Question: 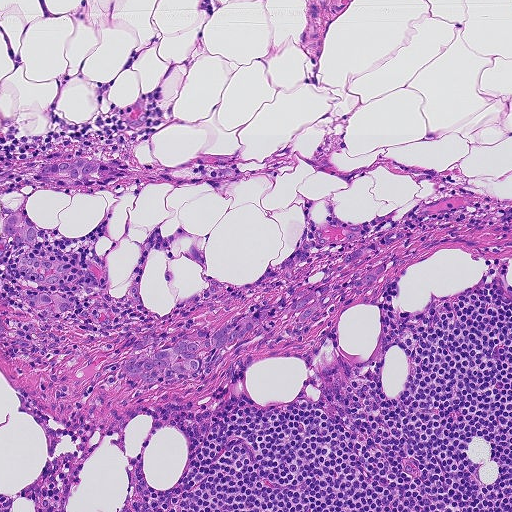
This is a crop of a whole-slide image: an H&E-stained breast-cancer sentinel lymph node section at roughly 10× magnification (the crop spans about 0.46 mm).
What fraction of the image area is metastatic tumour?

Choices:
 (A) about 10% to 20%
 (B) about 5% or less
 (C) about 25% to 45%
 (D) about 50% or more
 (E) none: no tumour is outlined

Answer: (A) about 10% to 20%
About 15% of the field is tumour.
Tumour region outline (a closed clockwise path, crop pixels): (72, 154), (131, 167), (220, 154), (250, 160), (229, 165), (260, 173), (228, 182), (148, 181), (109, 193), (30, 195), (32, 220), (78, 239), (106, 263), (107, 293), (124, 293), (136, 278), (143, 305), (158, 316), (208, 286), (186, 246), (195, 241), (216, 280), (236, 283), (286, 260), (307, 219), (425, 225), (401, 250), (450, 238), (304, 341), (242, 350), (152, 386), (114, 376), (108, 358), (117, 330), (4, 343), (0, 235), (30, 185), (0, 196), (0, 155).